Image:
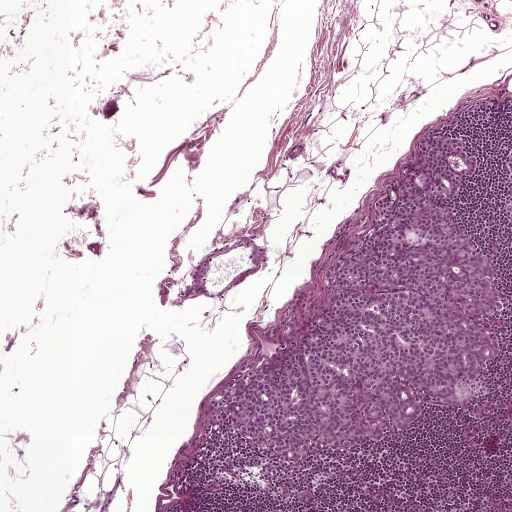
A 1-mm field of an H&E-stained sentinel lymph node from a breast-cancer patient (whole-slide image), shown at about 5×.
Question:
Which parts of this field are metastatic tumour?
Answer:
Metastatic tumour outline, simplified to 22 points and listed clockwise in crop pixels (x, y): (420, 138), (472, 138), (484, 157), (455, 193), (468, 234), (496, 270), (503, 316), (496, 361), (472, 405), (426, 413), (383, 444), (328, 451), (306, 465), (276, 464), (234, 435), (210, 434), (208, 399), (276, 355), (316, 314), (325, 270), (361, 246), (376, 196).
The annotated tumour makes up about 20% of the crop.